Question: 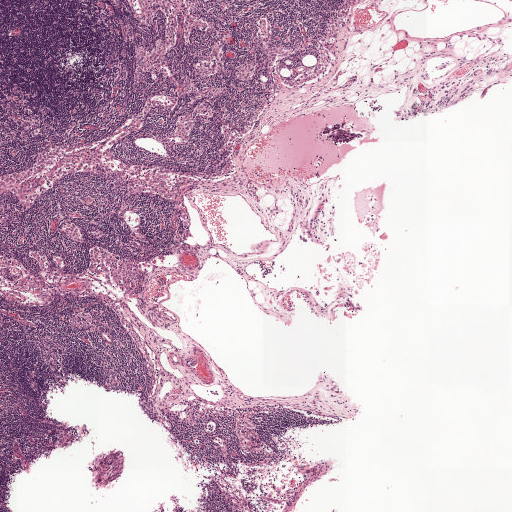
Which magnification is this H&E lymph node field most likely shown at?

Choices:
 (A) about 5×
 (B) about 40×
 (C) about 10×
 (D) about 2.5×
 (E) about 20×

Answer: (D) about 2.5×
A 2.0-mm field of an H&E-stained sentinel lymph node from a breast-cancer patient (whole-slide image), shown at about 2.5×.
The outlined metastatic tumour's edge, as a closed clockwise path of 9 points: (335, 122), (357, 122), (360, 128), (364, 129), (364, 138), (351, 143), (329, 144), (316, 136), (323, 126).
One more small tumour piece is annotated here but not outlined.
The annotated tumour makes up under 5% of the crop.